Image:
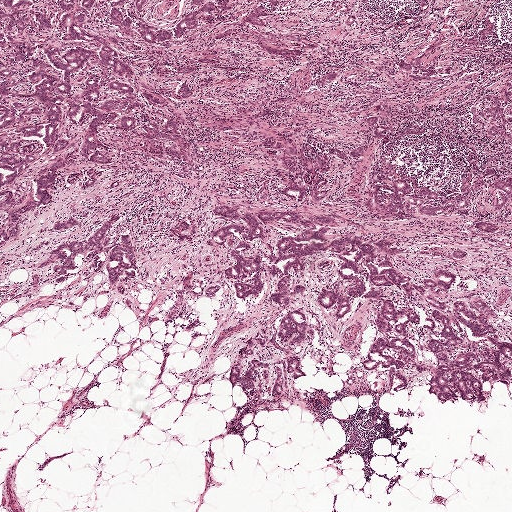
A 2.0-mm field of an H&E-stained sentinel lymph node from a breast-cancer patient (whole-slide image), shown at about 2.5×.
Question:
Show where the tumour is in this image.
Answer:
The eight largest tumour regions' boundaries, simplified and listed clockwise, largest first: region 1: (0, 0), (299, 0), (269, 25), (322, 51), (284, 62), (249, 44), (234, 46), (194, 108), (194, 173), (149, 161), (94, 199), (64, 184), (59, 204), (29, 218), (1, 252); region 2: (475, 297), (497, 312), (490, 324), (503, 342), (511, 343), (511, 364), (504, 362), (511, 381), (489, 383), (481, 370), (466, 370), (480, 380), (484, 402), (459, 398), (444, 403), (427, 393), (436, 364), (428, 344), (441, 338), (423, 325), (436, 310), (426, 304), (431, 299), (448, 304), (447, 313), (439, 312), (464, 340), (451, 360), (474, 353), (486, 363), (483, 349), (497, 350), (488, 339), (474, 338), (453, 303), (462, 302), (479, 317); region 3: (339, 235), (375, 241), (392, 238), (403, 251), (398, 256), (388, 259), (389, 261), (413, 284), (433, 268), (452, 269), (456, 272), (456, 279), (448, 292), (436, 288), (427, 289), (426, 294), (413, 292), (411, 301), (398, 294), (391, 285), (370, 285), (362, 276), (365, 292), (361, 297), (354, 298), (351, 314), (341, 318), (332, 317), (319, 306), (317, 294), (323, 287), (344, 296), (353, 286), (339, 276), (341, 261), (328, 251), (330, 242); region 4: (226, 204), (237, 212), (256, 217), (256, 211), (262, 210), (287, 208), (306, 217), (327, 216), (332, 220), (333, 231), (325, 237), (323, 251), (301, 260), (297, 274), (287, 272), (289, 284), (301, 284), (304, 290), (283, 307), (267, 297), (274, 283), (268, 273), (275, 260), (273, 244), (276, 239), (305, 230), (259, 221), (261, 238), (250, 241), (230, 228), (225, 241), (215, 240), (211, 232), (217, 228), (248, 225), (241, 220), (217, 217), (210, 212), (212, 206); region 5: (471, 155), (481, 169), (490, 156), (497, 174), (486, 179), (462, 213), (434, 220), (409, 211), (400, 223), (387, 225), (375, 221), (365, 210), (370, 166), (379, 160), (387, 160), (398, 175), (444, 197), (460, 190), (467, 157); region 6: (371, 289), (384, 292), (400, 308), (417, 310), (422, 321), (418, 326), (411, 325), (406, 336), (425, 372), (416, 373), (406, 364), (399, 370), (409, 384), (396, 393), (388, 389), (388, 369), (378, 365), (369, 373), (359, 365), (371, 342), (382, 337), (375, 329), (380, 304), (363, 296); region 7: (271, 133), (292, 146), (306, 142), (323, 146), (335, 146), (347, 149), (359, 145), (361, 147), (361, 156), (354, 158), (347, 157), (341, 159), (326, 152), (328, 168), (322, 174), (326, 181), (315, 187), (319, 190), (326, 188), (323, 198), (319, 201), (309, 199), (310, 184), (314, 172), (307, 170), (302, 171), (301, 174), (306, 192), (302, 199), (296, 201), (279, 193), (290, 179), (289, 171), (273, 152), (258, 144), (259, 138); region 8: (114, 214), (119, 216), (105, 234), (111, 238), (107, 246), (98, 246), (75, 254), (74, 261), (76, 270), (64, 271), (65, 281), (58, 284), (54, 282), (55, 274), (53, 270), (54, 268), (61, 265), (60, 262), (49, 253), (61, 242), (84, 240), (110, 217).
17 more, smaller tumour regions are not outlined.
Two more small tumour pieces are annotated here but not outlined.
Tumour covers about 30% of the frame.